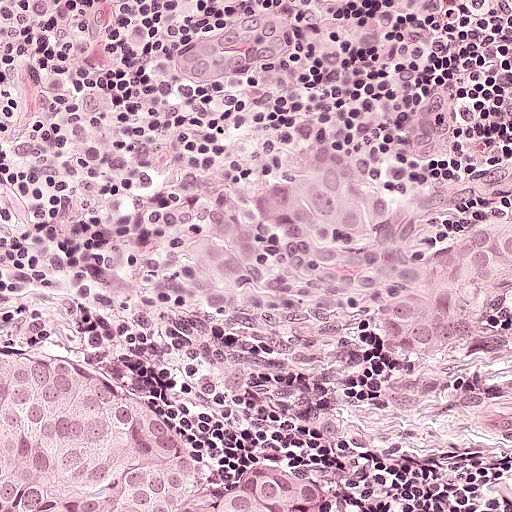
This is a crop of a whole-slide image: an H&E-stained breast-cancer sentinel lymph node section at roughly 20× magnification (the crop spans about 0.25 mm).
Metastatic tumour outline, simplified to 15 points and listed clockwise in crop pixels (x, y): (326, 118), (400, 153), (443, 159), (470, 156), (511, 128), (511, 355), (384, 382), (229, 434), (338, 472), (384, 511), (0, 511), (0, 298), (34, 308), (170, 158), (216, 131).
About 55% of the image area is annotated as tumour.